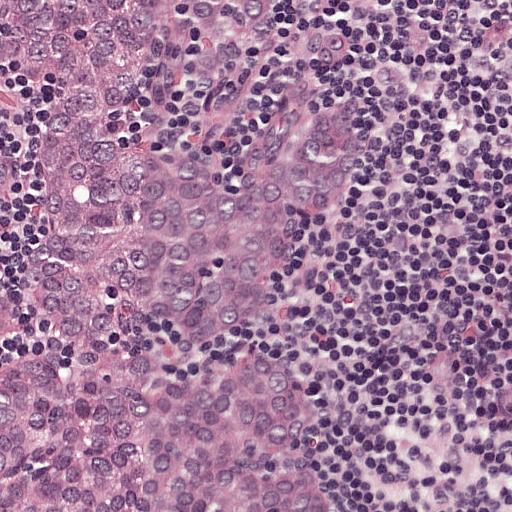
Lymph node section stained with H&E, from a whole-slide image of a breast-cancer sentinel node. Magnification about 20×, about 0.25 mm across the frame.
One metastatic tumour region; its boundary, reduced to 9 corners and listed clockwise: (0, 0), (321, 0), (357, 43), (364, 174), (350, 213), (274, 316), (306, 374), (330, 511), (0, 511).
About 65% of this field is tumour.